A 0.5-mm field of an H&E-stained sentinel lymph node from a breast-cancer patient (whole-slide image), shown at about 10×.
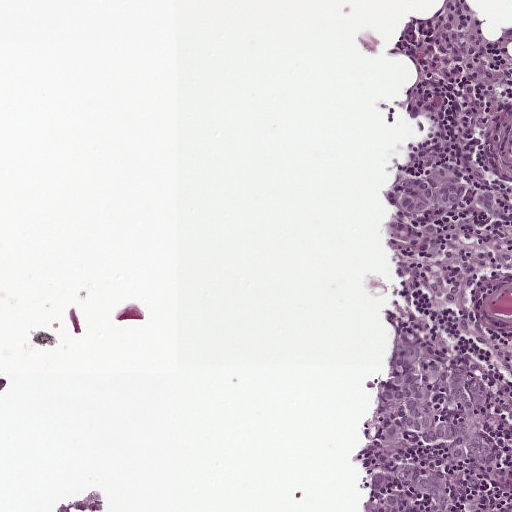
Four metastatic tumour regions, each outlined as a closed clockwise path in crop pixels (x, y), largest first: region 1: (410, 341), (441, 365), (467, 369), (484, 388), (488, 401), (483, 427), (495, 450), (495, 466), (456, 460), (453, 443), (427, 441), (407, 429), (392, 439), (380, 440), (373, 433), (407, 418), (399, 401), (374, 398), (364, 389), (373, 376), (390, 376), (396, 342); region 2: (442, 164), (452, 165), (464, 173), (468, 185), (464, 198), (447, 206), (432, 205), (422, 212), (406, 213), (398, 202), (398, 186), (412, 179), (433, 174); region 3: (397, 462), (411, 462), (422, 469), (448, 493), (450, 500), (449, 506), (426, 493), (414, 492), (402, 486), (396, 474); region 4: (376, 472), (382, 473), (386, 480), (384, 488), (372, 492), (370, 501), (396, 490), (406, 505), (393, 511), (363, 511), (362, 504).
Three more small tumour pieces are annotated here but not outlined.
About 5% of this field is tumour.